This is a crop of a whole-slide image: an H&E-stained breast-cancer sentinel lymph node section at roughly 5× magnification (the crop spans about 1 mm).
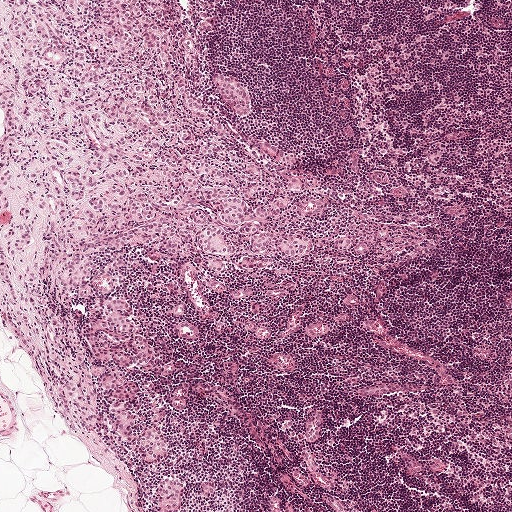
Question: Where is the metastatic tumour in this field? Give each region's outline as (x, y) pixel points.
Answer: Outlines of four tumour regions, largest first (closed clockwise paths, crop pixels): region 1: (0, 0), (165, 0), (146, 1), (177, 44), (216, 18), (194, 36), (196, 72), (182, 65), (227, 151), (273, 168), (260, 139), (316, 174), (262, 225), (309, 261), (221, 274), (140, 242), (93, 271), (139, 308), (149, 360), (106, 367), (167, 460), (92, 440), (54, 405), (0, 306); region 2: (223, 72), (231, 74), (233, 78), (244, 84), (248, 89), (250, 96), (250, 111), (246, 116), (240, 116), (231, 110), (216, 96), (213, 82), (216, 74); region 3: (162, 476), (177, 476), (186, 481), (187, 490), (182, 511), (155, 511), (156, 484); region 4: (203, 481), (218, 485), (217, 496), (210, 500), (203, 498), (199, 493), (199, 488).
About 30% of the image area is annotated as tumour.